Question: 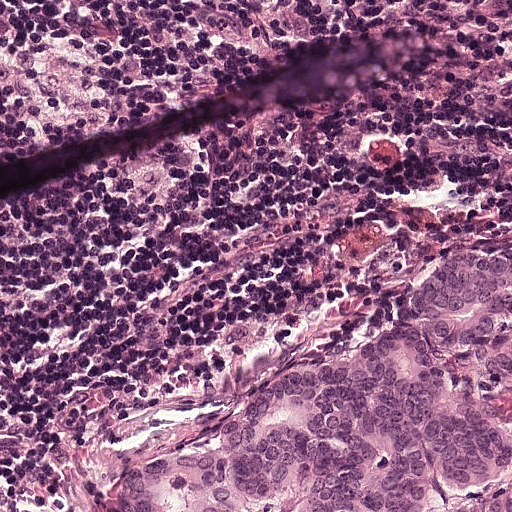
Lymph node section stained with H&E, from a whole-slide image of a breast-cancer sentinel node. Magnification about 20×, about 0.25 mm across the frame.
Roughly what share of this field is metastatic tumour?

Choices:
 (A) about 50% or more
 (B) about 25% to 45%
 (C) about 10% to 20%
 (D) about 5% or less
 (E) none: no tumour is outlined

Answer: (B) about 25% to 45%
About 30% of the field is tumour.
The outlined metastatic tumour's edge, as a closed clockwise path of 6 points: (511, 210), (511, 511), (47, 511), (126, 450), (411, 270), (446, 233).